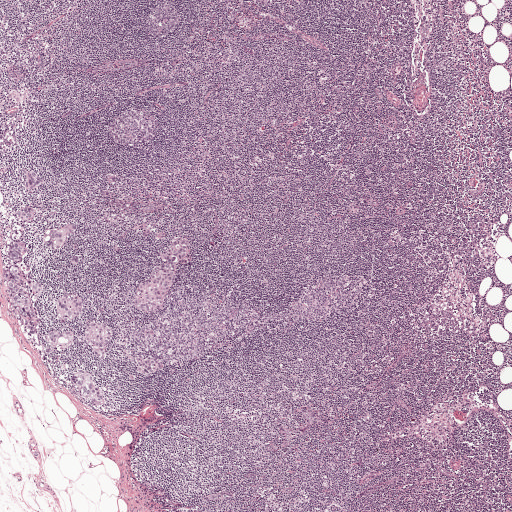
Lymph node section stained with H&E, from a whole-slide image of a breast-cancer sentinel node. Magnification about 2.5×, about 2.0 mm across the frame.
Outlines of the eight largest metastatic tumour regions, each a closed clockwise path in crop pixels (x, y), largest first: region 1: (16, 240), (23, 240), (28, 243), (30, 249), (25, 261), (30, 266), (31, 276), (43, 286), (43, 290), (40, 295), (30, 294), (32, 302), (40, 320), (37, 334), (34, 335), (25, 333), (10, 313), (4, 282), (6, 269), (11, 265), (12, 262), (5, 262), (4, 259), (11, 242); region 2: (174, 237), (186, 239), (190, 243), (190, 259), (176, 266), (174, 280), (158, 309), (151, 312), (144, 312), (138, 308), (134, 300), (136, 290), (139, 284), (148, 279), (153, 267), (164, 263), (157, 257), (157, 254), (169, 248), (172, 238); region 3: (80, 369), (90, 371), (95, 375), (103, 390), (105, 404), (100, 406), (83, 398), (71, 390), (68, 384), (68, 376), (71, 373); region 4: (91, 322), (97, 322), (113, 328), (114, 335), (107, 347), (104, 361), (95, 360), (91, 350), (81, 339), (84, 328); region 5: (70, 329), (76, 331), (76, 337), (72, 347), (69, 350), (51, 354), (47, 363), (44, 363), (41, 358), (43, 351), (48, 347), (46, 336), (50, 330), (62, 331); region 6: (70, 223), (78, 223), (76, 232), (67, 236), (60, 248), (55, 250), (47, 249), (41, 240), (41, 236), (45, 228), (59, 228); region 7: (66, 293), (81, 298), (82, 302), (78, 315), (69, 321), (60, 320), (56, 305), (58, 298); region 8: (138, 354), (153, 356), (165, 362), (164, 368), (156, 375), (146, 376), (136, 373), (138, 379), (131, 380), (128, 378), (128, 376), (134, 374), (133, 370), (138, 365), (135, 357).
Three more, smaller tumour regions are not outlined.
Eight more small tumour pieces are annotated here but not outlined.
About 5% of this field is tumour.